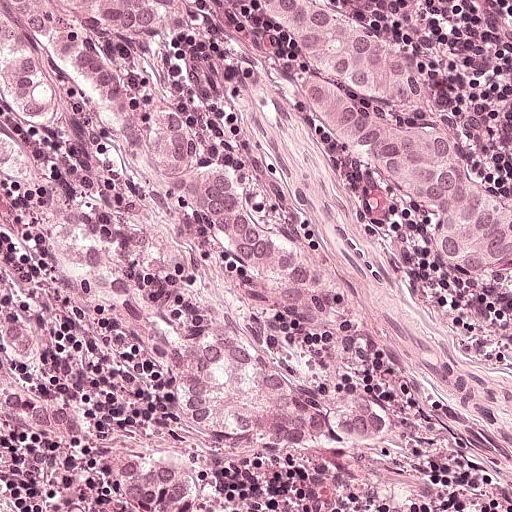
A 0.25-mm field of an H&E-stained sentinel lymph node from a breast-cancer patient (whole-slide image), shown at about 20×.
This field holds annotated metastatic tumour.
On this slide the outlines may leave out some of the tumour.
Outlines of two tumour regions, largest first (closed clockwise paths, crop pixels): region 1: (0, 0), (172, 0), (196, 50), (176, 70), (176, 82), (239, 188), (330, 246), (344, 284), (319, 300), (282, 298), (202, 242), (143, 155), (114, 157), (74, 108), (74, 127), (60, 138), (38, 138), (6, 114); region 2: (227, 0), (339, 0), (396, 36), (472, 162), (511, 194), (511, 270), (467, 276), (391, 224), (310, 126), (302, 50).
The annotated tumour makes up about 30% of the crop.